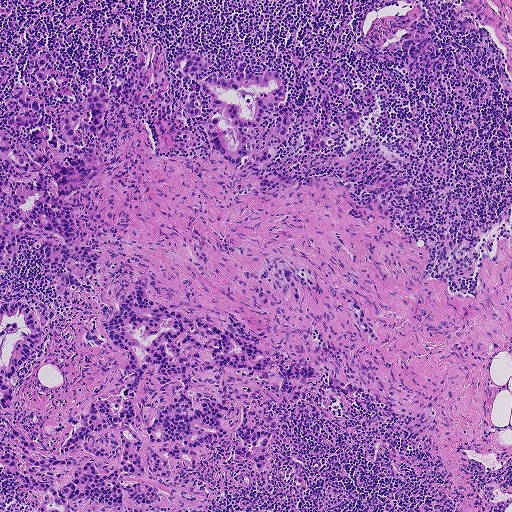
H&E-stained section of a sentinel lymph node (breast cancer), from a whole-slide image, viewed at about 5×: the field is about 0.93 mm across.
Boundaries of four metastatic tumour regions, simplified and listed clockwise, largest first: region 1: (50, 46), (80, 84), (122, 82), (119, 142), (70, 194), (93, 190), (103, 278), (236, 313), (381, 402), (238, 374), (278, 430), (258, 473), (217, 444), (145, 480), (154, 508), (23, 511), (0, 468), (0, 302), (58, 308), (8, 382), (49, 448), (125, 358), (80, 340), (96, 301), (63, 301), (31, 238), (0, 278), (0, 127), (39, 134), (4, 108), (25, 84), (59, 134); region 2: (185, 49), (205, 56), (207, 66), (195, 76), (216, 72), (237, 75), (246, 58), (261, 74), (270, 69), (281, 72), (288, 81), (283, 102), (299, 116), (271, 161), (277, 164), (297, 154), (311, 126), (322, 127), (356, 107), (364, 87), (373, 92), (375, 102), (372, 109), (361, 107), (361, 119), (352, 125), (340, 125), (332, 133), (334, 143), (305, 158), (286, 184), (265, 187), (213, 150), (202, 131), (175, 114), (173, 96), (183, 93), (184, 82), (170, 66); region 3: (289, 265), (306, 267), (313, 271), (315, 280), (338, 290), (362, 304), (368, 320), (377, 334), (377, 341), (363, 330), (352, 307), (333, 297), (328, 290), (320, 288), (325, 292), (320, 293), (295, 282), (300, 295), (298, 303), (296, 303), (292, 296), (290, 287), (288, 300), (280, 300), (279, 291), (282, 283), (281, 267); region 4: (336, 77), (341, 77), (346, 88), (346, 95), (340, 97), (334, 94), (330, 89), (331, 82).
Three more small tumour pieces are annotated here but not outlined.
About 30% of this field is tumour.